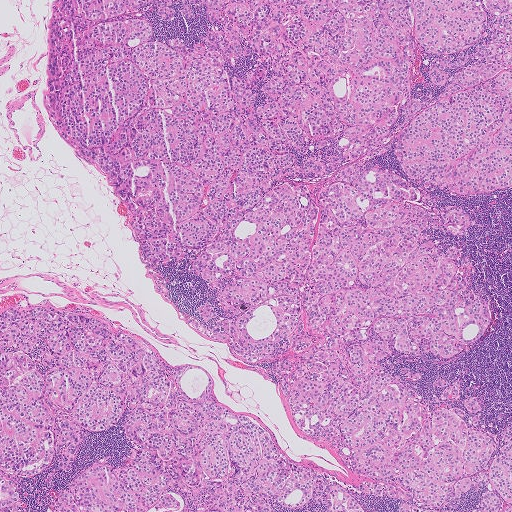
This is a crop of a whole-slide image: an H&E-stained breast-cancer sentinel lymph node section at roughly 2.5× magnification (the crop spans about 2.0 mm).
Outlines of two tumour regions, largest first (closed clockwise paths, crop pixels): region 1: (511, 0), (511, 189), (429, 199), (475, 225), (439, 236), (474, 260), (485, 328), (457, 360), (387, 362), (422, 393), (475, 389), (494, 436), (511, 427), (511, 511), (365, 493), (268, 371), (196, 326), (208, 292), (173, 268), (164, 296), (51, 130), (58, 3); region 2: (83, 313), (170, 363), (198, 365), (209, 374), (212, 402), (252, 417), (291, 463), (320, 468), (375, 511), (0, 511), (0, 315).
The annotated tumour makes up about 80% of the crop.